Lymph node section stained with H&E, from a whole-slide image of a breast-cancer sentinel node. Magnification about 10×, about 0.5 mm across the frame.
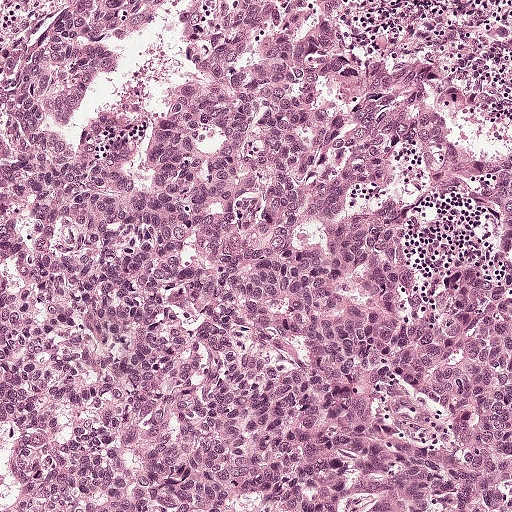
Question: Show where the tumour is in this image.
Answer: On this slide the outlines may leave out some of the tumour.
Metastatic tumour outline, simplified to 12 points and listed clockwise in crop pixels (x, y): (352, 46), (416, 61), (511, 105), (511, 511), (0, 511), (12, 471), (0, 430), (0, 262), (66, 204), (140, 178), (160, 121), (254, 63).
About 80% of the image area is annotated as tumour.